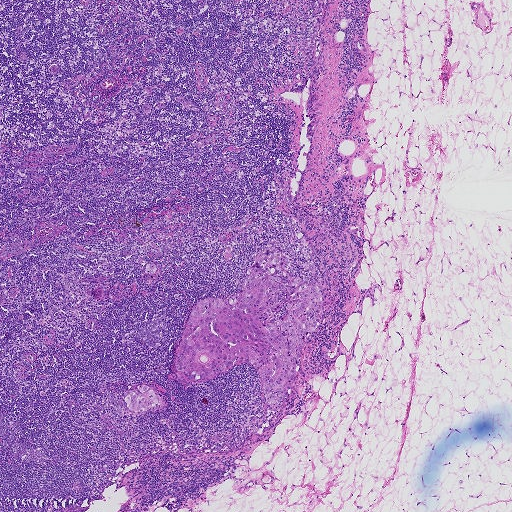
This is a crop of a whole-slide image: an H&E-stained breast-cancer sentinel lymph node section at roughly 2.5× magnification (the crop spans about 1.9 mm).
Boundaries of two metastatic tumour regions, simplified and listed clockwise, largest first: region 1: (270, 246), (278, 250), (285, 269), (321, 293), (322, 309), (318, 324), (305, 341), (299, 382), (278, 410), (269, 408), (259, 378), (248, 362), (195, 383), (176, 377), (174, 356), (195, 303), (205, 298), (235, 295), (248, 268); region 2: (140, 384), (150, 386), (161, 396), (162, 400), (161, 405), (157, 408), (142, 412), (127, 410), (123, 401), (124, 396).
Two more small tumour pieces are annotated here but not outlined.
Tumour covers about 5% of the frame.